Question: 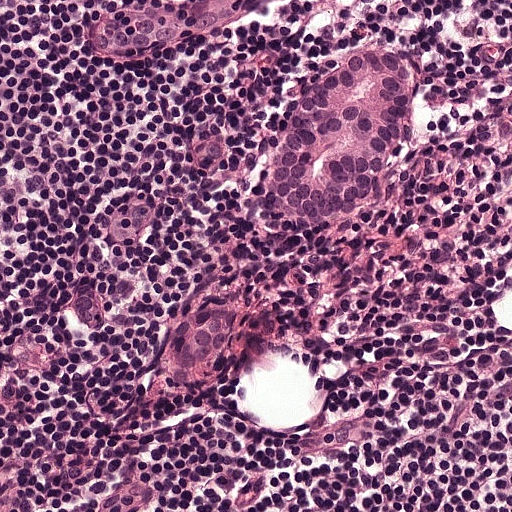
H&E-stained section of a sentinel lymph node (breast cancer), from a whole-slide image, viewed at about 20×: the field is about 0.25 mm across.
Roughly what share of this field is metastatic tumour?

Choices:
 (A) about 25% to 45%
 (B) about 5% or less
 (C) about 10% to 20%
 (D) none: no tumour is outlined
 (E) about 50% or more

Answer: (C) about 10% to 20%
Two metastatic tumour regions, each outlined as a closed clockwise path in crop pixels (x, y), largest first: region 1: (407, 57), (419, 90), (418, 117), (368, 210), (341, 222), (296, 222), (279, 207), (278, 176), (302, 114), (350, 58); region 2: (194, 316), (224, 316), (230, 330), (229, 365), (212, 381), (198, 387), (184, 387), (173, 381), (176, 346), (191, 317).
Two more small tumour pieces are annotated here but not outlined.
About 10% of the field is tumour.